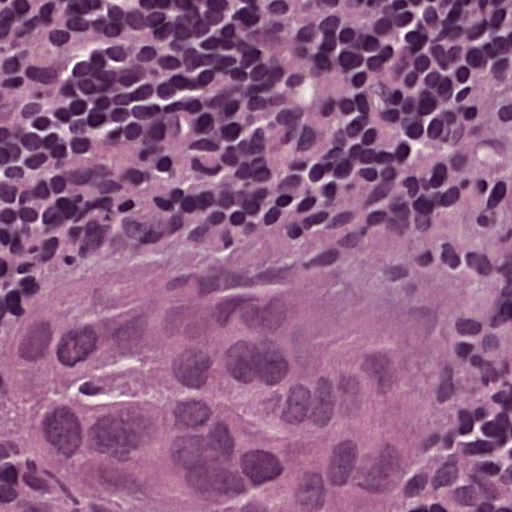
Lymph node section stained with H&E, from a whole-slide image of a breast-cancer sentinel node. Magnification about 40×, about 0.12 mm across the frame.
Metastatic tumour outline, simplified to 11 points and listed clockwise in crop pixels (x, y): (177, 229), (367, 252), (450, 312), (452, 414), (395, 500), (374, 511), (72, 511), (18, 479), (0, 449), (0, 278), (73, 247).
The annotated tumour makes up about 45% of the crop.